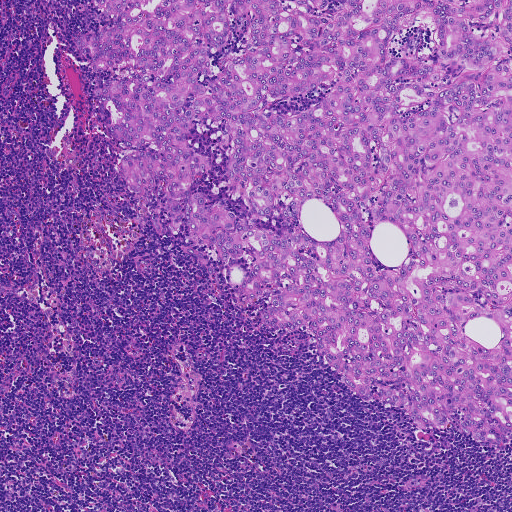
H&E-stained section of a sentinel lymph node (breast cancer), from a whole-slide image, viewed at about 5×: the field is about 0.93 mm across.
Question: Where is the metastatic tumour in this field?
Answer: Outlines of two tumour regions, largest first (closed clockwise paths, crop pixels): region 1: (511, 0), (509, 445), (356, 395), (312, 330), (264, 326), (270, 296), (241, 305), (242, 273), (217, 283), (182, 250), (187, 226), (160, 235), (158, 202), (132, 197), (119, 169), (107, 126), (118, 112), (93, 94), (114, 73), (75, 44), (110, 23), (100, 3); region 2: (420, 475), (427, 475), (430, 481), (420, 489), (405, 488), (405, 482).
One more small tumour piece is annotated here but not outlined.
About 50% of the image area is annotated as tumour.